Question: 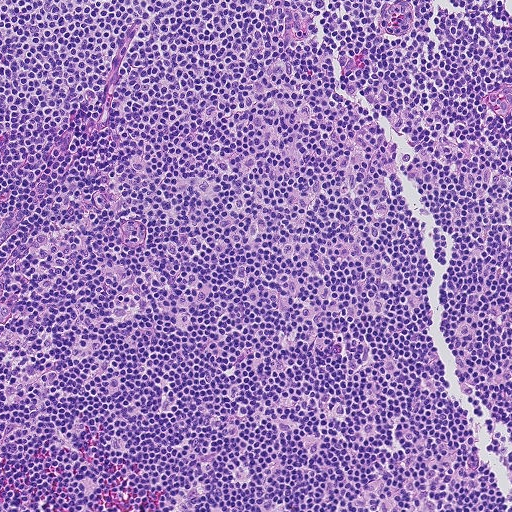
About what magnification does this crop show?

Choices:
 (A) about 10×
 (B) about 2.5×
 (C) about 40×
 (D) about 5×
 (E) about 20×

Answer: (A) about 10×
Lymph node section stained with H&E, from a whole-slide image of a breast-cancer sentinel node. Magnification about 10×, about 0.46 mm across the frame.